Image:
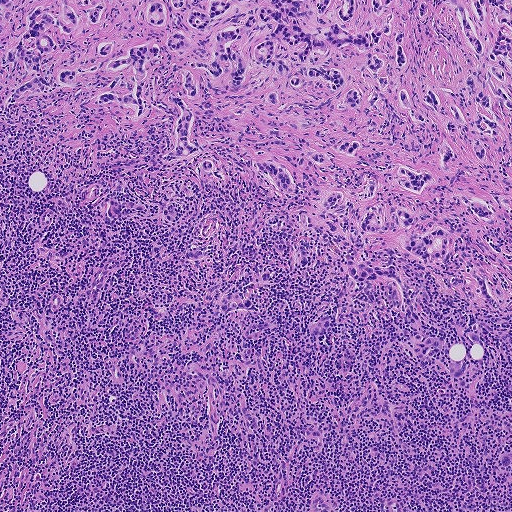
A 0.93-mm field of an H&E-stained sentinel lymph node from a breast-cancer patient (whole-slide image), shown at about 5×.
Question:
Does this lymph node field contain metastatic tumour?
Answer:
Yes.
The eight largest tumour regions' boundaries, simplified and listed clockwise, largest first: region 1: (511, 0), (511, 113), (492, 95), (502, 128), (478, 135), (478, 163), (441, 111), (415, 96), (430, 121), (413, 121), (387, 67), (364, 74), (345, 47), (327, 63), (362, 94), (358, 111), (333, 109), (340, 92), (287, 89), (268, 108), (284, 79), (270, 70), (229, 97), (198, 80), (200, 98), (183, 98), (199, 150), (162, 160), (179, 112), (163, 91), (167, 55), (135, 122), (93, 105), (114, 73), (7, 103), (33, 75), (5, 59), (33, 2); region 2: (440, 226), (446, 231), (449, 239), (447, 255), (442, 262), (434, 264), (426, 263), (404, 250), (400, 243), (411, 231), (425, 233); region 3: (380, 202), (388, 203), (404, 208), (411, 212), (414, 220), (408, 226), (376, 232), (368, 232), (360, 229), (361, 221), (368, 206); region 4: (403, 292), (412, 301), (412, 306), (425, 333), (439, 340), (440, 347), (440, 355), (426, 363), (418, 363), (411, 348), (413, 341), (404, 313), (405, 306), (401, 299); region 5: (343, 254), (359, 256), (372, 265), (388, 265), (396, 268), (399, 275), (393, 280), (377, 278), (362, 282), (354, 280), (348, 275); region 6: (402, 165), (417, 170), (433, 172), (436, 180), (418, 195), (396, 183), (393, 176), (397, 168); region 7: (256, 160), (280, 165), (287, 170), (292, 176), (293, 184), (290, 191), (281, 192), (275, 188), (271, 181), (258, 171), (254, 164); region 8: (246, 291), (251, 294), (256, 306), (250, 310), (233, 310), (226, 313), (219, 311), (218, 305), (220, 298), (226, 295).
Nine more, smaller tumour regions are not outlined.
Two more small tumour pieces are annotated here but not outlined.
About 20% of this field is tumour.